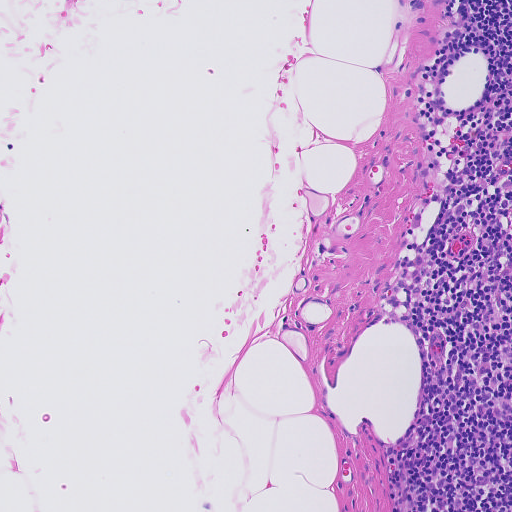
This is a crop of a whole-slide image: an H&E-stained breast-cancer sentinel lymph node section at roughly 10× magnification (the crop spans about 0.46 mm).